A 0.5-mm field of an H&E-stained sentinel lymph node from a breast-cancer patient (whole-slide image), shown at about 10×.
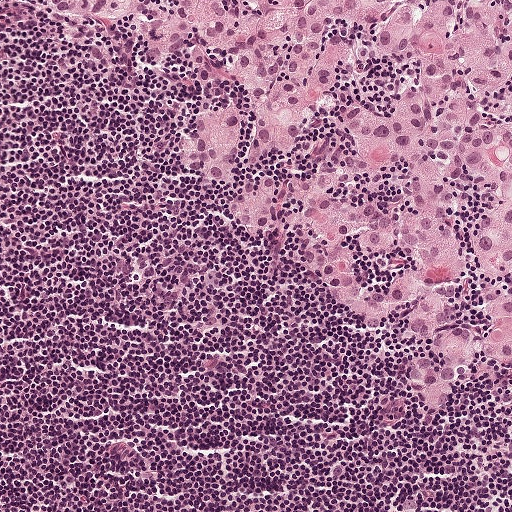
This field holds annotated metastatic tumour.
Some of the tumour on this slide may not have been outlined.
Metastatic tumour outline, simplified to 24 points and listed clockwise in crop pixels (x, y): (511, 0), (511, 358), (480, 358), (429, 408), (408, 377), (431, 343), (400, 339), (410, 303), (362, 329), (286, 224), (250, 234), (232, 220), (262, 166), (220, 184), (183, 167), (188, 126), (238, 107), (236, 72), (210, 81), (182, 56), (138, 62), (116, 17), (61, 21), (30, 1).
About 40% of the image area is annotated as tumour.